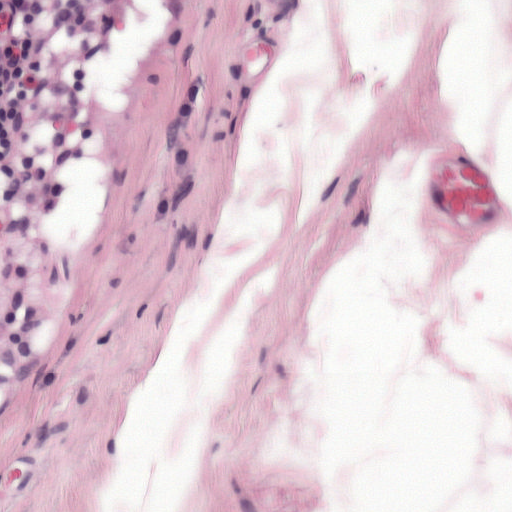
H&E-stained section of a sentinel lymph node (breast cancer), from a whole-slide image, viewed at about 20×: the field is about 0.25 mm across.